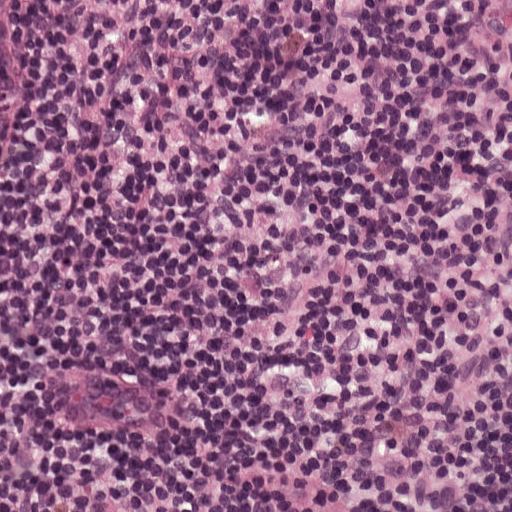
This is a crop of a whole-slide image: an H&E-stained breast-cancer sentinel lymph node section at roughly 20× magnification (the crop spans about 0.25 mm).